Image:
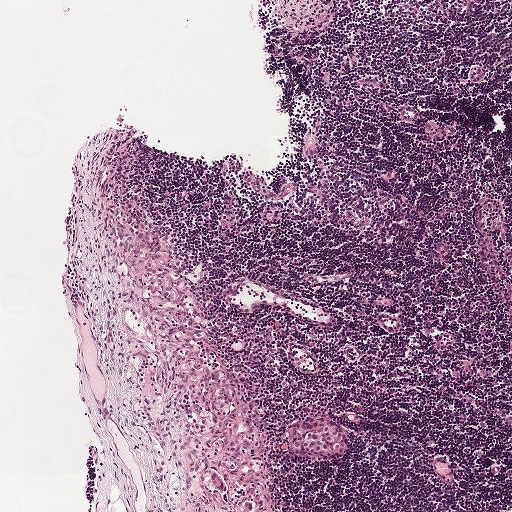
H&E-stained section of a sentinel lymph node (breast cancer), from a whole-slide image, viewed at about 5×: the field is about 1 mm across.
Question:
Where is the metastatic tumour in this field?
Answer:
Metastatic tumour outline, simplified to 13 points and listed clockwise in crop pixels (x, y): (310, 410), (340, 424), (346, 430), (348, 449), (340, 458), (332, 460), (308, 458), (292, 451), (286, 444), (287, 429), (292, 419), (300, 416), (302, 411).
Under 5% of the image area is annotated as tumour.